Question: 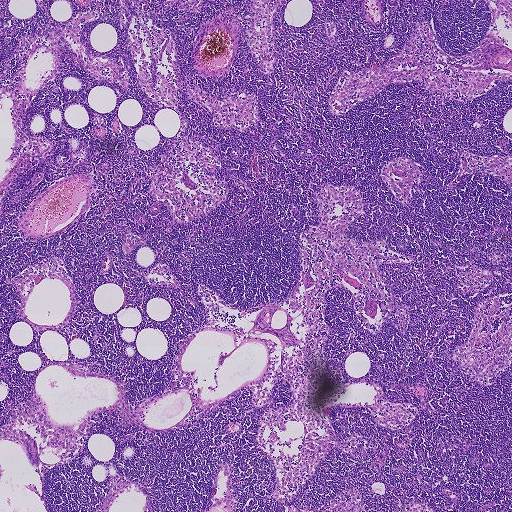
A 1.9-mm field of an H&E-stained sentinel lymph node from a breast-cancer patient (whole-slide image), shown at about 2.5×.
What fraction of the image area is metastatic tumour?

Choices:
 (A) about 50% or more
 (B) none: no tumour is outlined
 (C) about 25% to 45%
 (D) about 10% to 20%
 (E) about 5% or less

Answer: (B) none: no tumour is outlined
No metastatic tumour is outlined in this field.